This is a crop of a whole-slide image: an H&E-stained breast-cancer sentinel lymph node section at roughly 10× magnification (the crop spans about 0.46 mm).
Image:
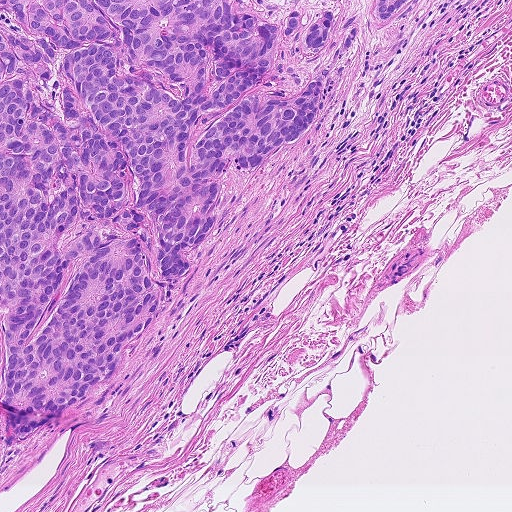
Question:
Where is the metastatic tumour in this field?
Answer:
Tumour region outline (a closed clockwise path, crop pixels): (0, 0), (415, 0), (377, 32), (368, 14), (312, 127), (265, 167), (224, 174), (212, 234), (108, 383), (0, 463).
The annotated tumour makes up about 40% of the crop.